H&E-stained section of a sentinel lymph node (breast cancer), from a whole-slide image, viewed at about 2.5×: the field is about 1.9 mm across.
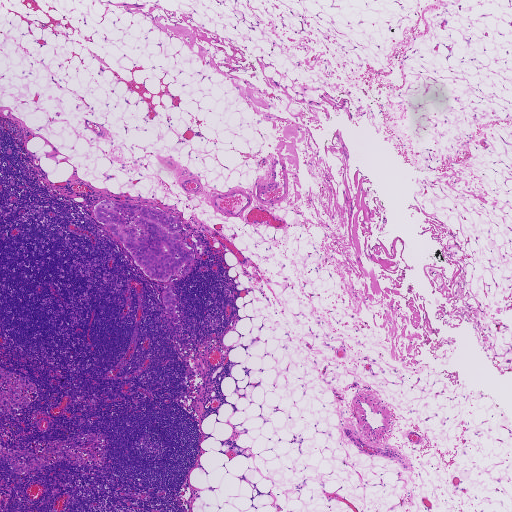
Boundaries of two metastatic tumour regions, simplified and listed clockwise, largest first: region 1: (106, 199), (151, 207), (178, 217), (183, 226), (177, 241), (184, 241), (193, 253), (189, 273), (182, 277), (182, 269), (171, 275), (167, 281), (154, 281), (145, 275), (94, 214), (95, 205); region 2: (166, 288), (170, 288), (175, 295), (177, 301), (173, 310), (178, 317), (174, 318), (168, 316), (162, 297).
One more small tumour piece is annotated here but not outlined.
Under 5% of this field is tumour.